This is a crop of a whole-slide image: an H&E-stained breast-cancer sentinel lymph node section at roughly 20× magnification (the crop spans about 0.23 mm).
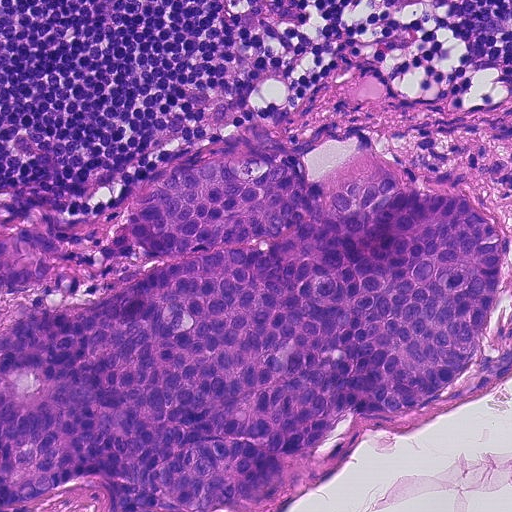
One metastatic tumour region; its boundary, reduced to 19 corners and listed clockwise: (323, 124), (362, 127), (425, 178), (496, 215), (511, 264), (479, 368), (414, 416), (354, 421), (352, 462), (318, 486), (271, 511), (112, 511), (95, 476), (33, 511), (0, 511), (0, 222), (32, 233), (72, 227), (173, 160).
Tumour covers about 55% of the frame.